Image:
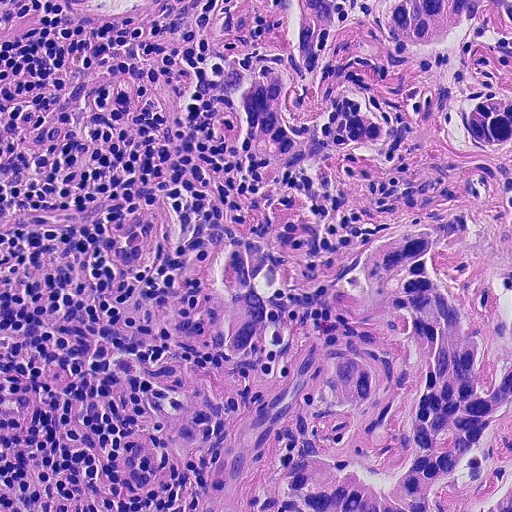
Lymph node section stained with H&E, from a whole-slide image of a breast-cancer sentinel node. Magnification about 20×, about 0.23 mm across the frame.
Question:
Is any metastatic breast cancer visible in this crop?
Answer:
Yes.
Tumour region outline (a closed clockwise path, crop pixels): (293, 0), (348, 0), (347, 12), (511, 0), (511, 511), (292, 511), (270, 471), (299, 358), (259, 344), (225, 356), (230, 298), (212, 266), (233, 228), (264, 235), (304, 288), (422, 216), (318, 161), (285, 171), (255, 156), (236, 91), (202, 88), (206, 54), (288, 45).
About 45% of this field is tumour.

Image:
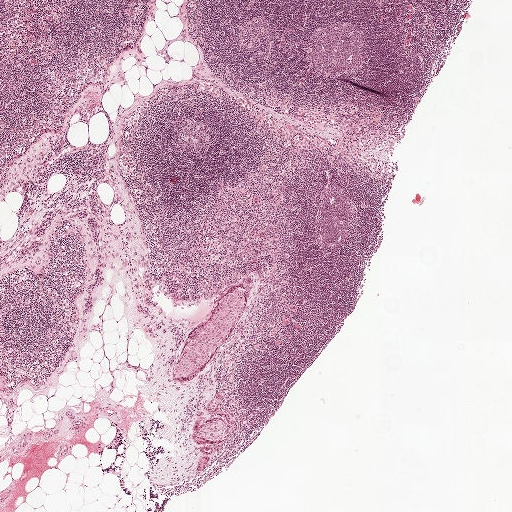
This is a crop of a whole-slide image: an H&E-stained breast-cancer sentinel lymph node section at roughly 2.5× magnification (the crop spans about 2.0 mm).
Question:
Is any metastatic breast cancer visible in this crop?
Answer:
Yes.
Outlines of two tumour regions, largest first (closed clockwise paths, crop pixels): region 1: (247, 284), (250, 293), (250, 300), (242, 321), (227, 335), (219, 350), (195, 378), (182, 384), (172, 384), (171, 364), (179, 356), (195, 326), (211, 315), (215, 306), (237, 286); region 2: (225, 420), (229, 438), (224, 442), (210, 446), (190, 443), (188, 438), (190, 430), (203, 422).
Under 5% of this field is tumour.

Image:
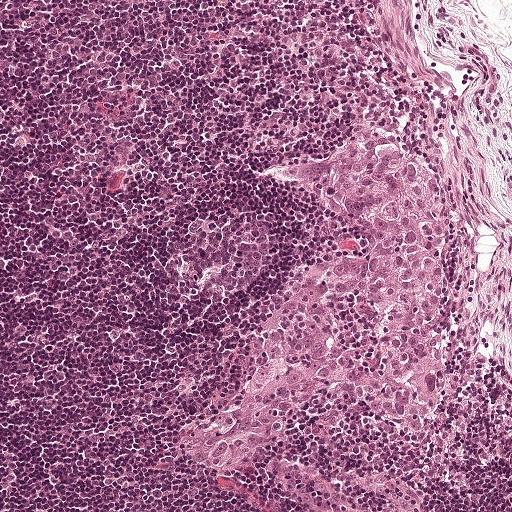
A 0.5-mm field of an H&E-stained sentinel lymph node from a breast-cancer patient (whole-slide image), shown at about 10×.
Question:
Is any metastatic breast cancer visible in this crop?
Answer:
Yes.
The outlined metastatic tumour's edge, as a closed clockwise path of 18 points: (362, 133), (411, 144), (450, 187), (459, 396), (444, 419), (399, 430), (332, 384), (264, 459), (238, 474), (216, 472), (181, 452), (178, 437), (242, 388), (298, 280), (324, 262), (369, 251), (349, 214), (283, 168).
About 20% of the image area is annotated as tumour.

Image:
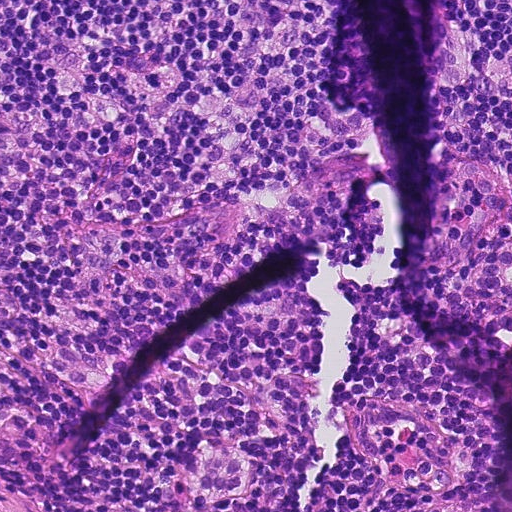
Lymph node section stained with H&E, from a whole-slide image of a breast-cancer sentinel node. Magnification about 20×, about 0.23 mm across the frame.
Question:
Is any metastatic breast cancer visible in this crop?
Answer:
Yes.
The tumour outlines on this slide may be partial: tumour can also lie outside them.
Outlines of two tumour regions, largest first (closed clockwise paths, crop pixels): region 1: (0, 0), (339, 0), (378, 247), (338, 254), (309, 280), (322, 317), (320, 356), (290, 473), (225, 511), (180, 511), (146, 436), (0, 368); region 2: (425, 0), (511, 0), (511, 348), (431, 300), (419, 263), (428, 152).
The annotated tumour makes up about 70% of the crop.